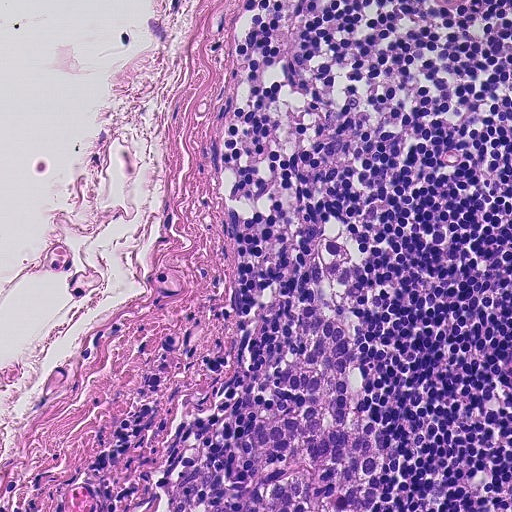
Lymph node section stained with H&E, from a whole-slide image of a breast-cancer sentinel node. Magnification about 20×, about 0.23 mm across the frame.
One metastatic tumour region; its boundary, reduced to 20 corners and listed clockwise: (331, 214), (362, 256), (351, 309), (362, 324), (366, 410), (379, 422), (385, 456), (371, 511), (164, 511), (154, 481), (176, 480), (200, 443), (232, 484), (248, 476), (252, 392), (300, 412), (304, 395), (276, 375), (286, 306), (315, 230).
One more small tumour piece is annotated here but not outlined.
The annotated tumour makes up about 10% of the crop.